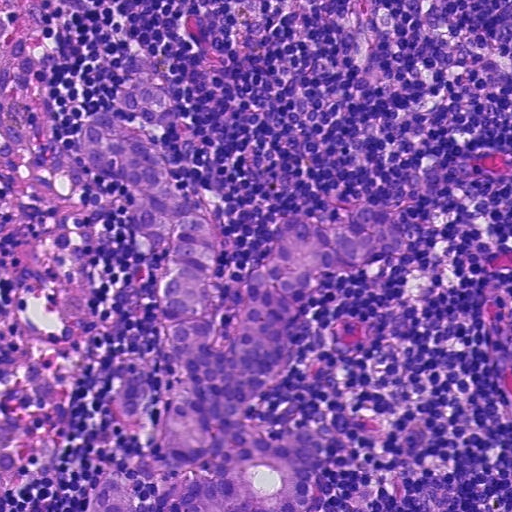
H&E-stained section of a sentinel lymph node (breast cancer), from a whole-slide image, viewed at about 20×: the field is about 0.23 mm across.
Question: Show where the tumour is in this image.
Answer: Boundaries of two metastatic tumour regions, simplified and listed clockwise, largest first: region 1: (132, 70), (171, 82), (180, 103), (152, 133), (217, 218), (234, 284), (304, 209), (344, 216), (378, 194), (424, 235), (299, 298), (317, 334), (246, 412), (282, 431), (338, 422), (312, 511), (91, 511), (160, 418), (160, 382), (124, 422), (119, 377), (166, 365), (160, 286), (78, 131); region 2: (0, 416), (6, 420), (46, 431), (59, 439), (50, 465), (0, 481).
The annotated tumour makes up about 25% of the crop.